Question: 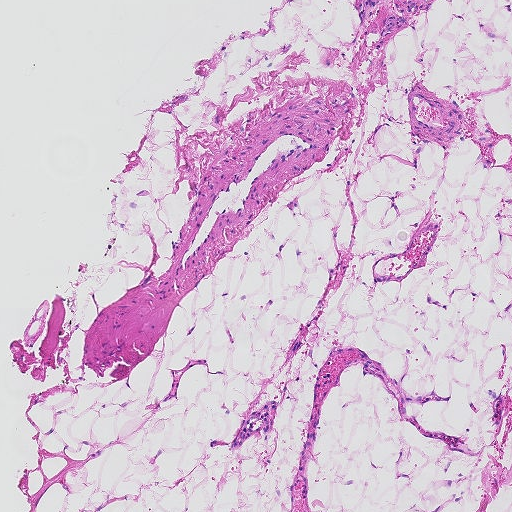
Lymph node section stained with H&E, from a whole-slide image of a breast-cancer sentinel node. Magnification about 5×, about 0.93 mm across the frame.
Estimate the proportion of this field that is metastatic tumour.

Choices:
 (A) about 10% to 20%
 (B) about 5% or less
 (C) about 25% to 45%
 (D) none: no tumour is outlined
 (E) about 50% or more

Answer: (D) none: no tumour is outlined
No metastatic tumour is outlined in this field.